H&E-stained section of a sentinel lymph node (breast cancer), from a whole-slide image, viewed at about 20×: the field is about 0.23 mm across.
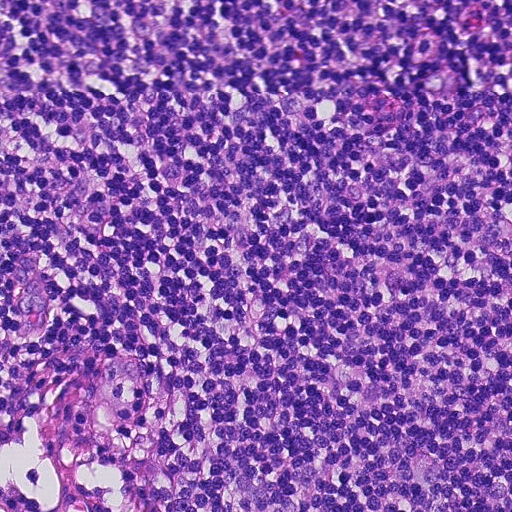
Question: Is any metastatic breast cancer visible in this crop?
Answer: No. No metastatic tumour is outlined in this field.